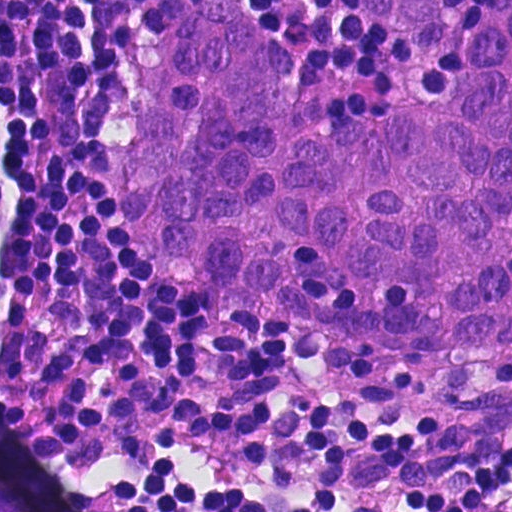
H&E-stained section of a sentinel lymph node (breast cancer), from a whole-slide image, viewed at about 40×: the field is about 0.12 mm across.
Boundaries of three metastatic tumour regions, simplified and listed clockwise, largest first: region 1: (181, 0), (252, 5), (291, 55), (309, 114), (432, 105), (466, 55), (480, 0), (511, 0), (511, 340), (394, 348), (273, 329), (226, 290), (130, 259), (109, 200), (116, 136); region 2: (349, 0), (471, 0), (438, 33), (374, 26); region 3: (0, 379), (15, 400), (0, 385).
About 40% of the image area is annotated as tumour.